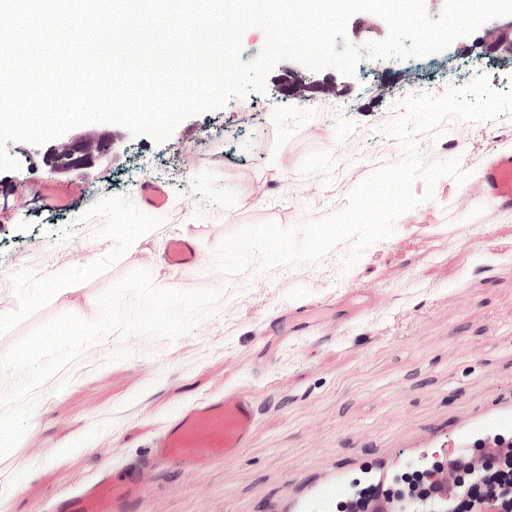
Lymph node section stained with H&E, from a whole-slide image of a breast-cancer sentinel node. Magnification about 20×, about 0.25 mm across the frame.
Three metastatic tumour regions, each outlined as a closed clockwise path in crop pixels (x, y), largest first: region 1: (66, 130), (140, 136), (106, 166), (60, 175), (28, 153); region 2: (276, 61), (316, 64), (365, 89), (340, 100), (311, 102), (263, 90); region 3: (511, 14), (511, 66), (448, 58), (452, 40), (498, 16).
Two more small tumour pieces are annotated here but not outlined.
Tumour covers about 5% of the frame.